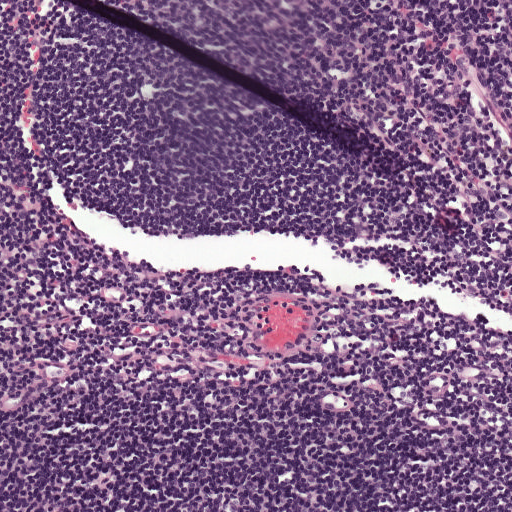
This is a crop of a whole-slide image: an H&E-stained breast-cancer sentinel lymph node section at roughly 10× magnification (the crop spans about 0.5 mm).